Question: 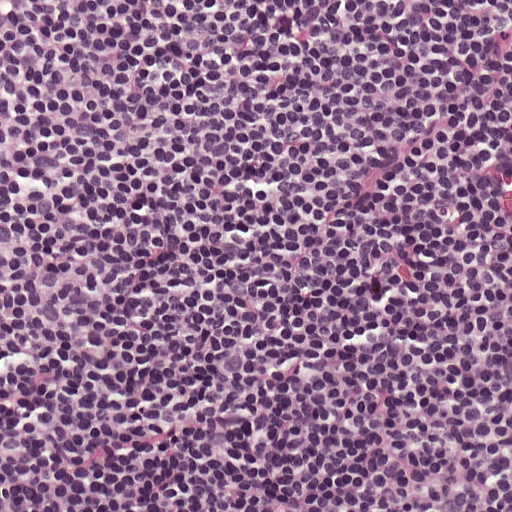
Which magnification is this H&E lymph node field most likely shown at?

Choices:
 (A) about 10×
 (B) about 2.5×
 (C) about 40×
 (D) about 20×
 (E) about 5×

Answer: (D) about 20×
This is a crop of a whole-slide image: an H&E-stained breast-cancer sentinel lymph node section at roughly 20× magnification (the crop spans about 0.25 mm).